This is a crop of a whole-slide image: an H&E-stained breast-cancer sentinel lymph node section at roughly 20× magnification (the crop spans about 0.23 mm).
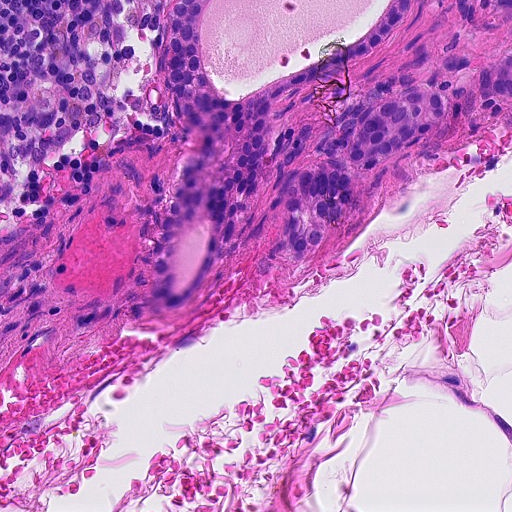
Four metastatic tumour regions, each outlined as a closed clockwise path in crop pixels (x, y), largest first: region 1: (176, 0), (416, 0), (379, 50), (268, 111), (264, 161), (229, 197), (215, 264), (178, 311), (166, 310), (154, 278), (158, 226), (196, 133), (167, 95); region 2: (405, 74), (445, 98), (440, 134), (380, 170), (364, 173), (347, 167), (355, 182), (356, 201), (348, 216), (332, 224), (316, 254), (299, 259), (287, 248), (277, 215), (266, 211), (274, 184), (286, 173), (320, 162), (316, 150), (330, 120), (388, 76); region 3: (481, 64), (494, 68), (499, 75), (511, 78), (511, 100), (494, 98), (487, 98), (478, 96), (478, 72); region 4: (489, 0), (511, 0), (511, 11), (494, 6), (488, 3).
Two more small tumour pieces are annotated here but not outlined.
The annotated tumour makes up about 20% of the crop.